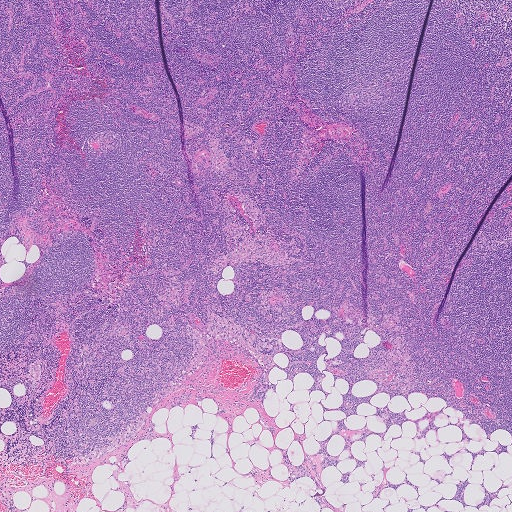
Lymph node section stained with H&E, from a whole-slide image of a breast-cancer sentinel node. Magnification about 2.5×, about 2.0 mm across the frame.